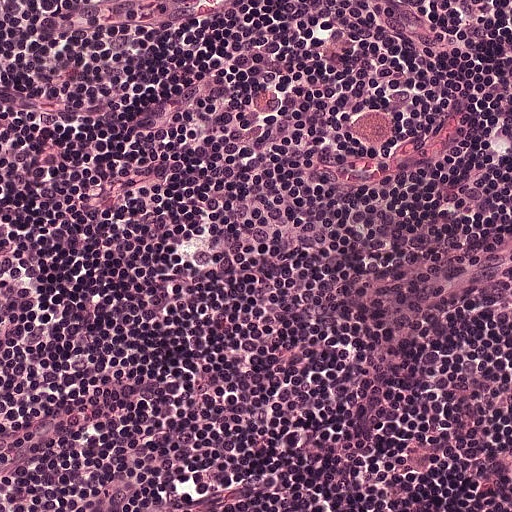
This is a crop of a whole-slide image: an H&E-stained breast-cancer sentinel lymph node section at roughly 20× magnification (the crop spans about 0.25 mm).
Question: Is there metastatic carcinoma in this field?
Answer: No, this field holds no outlined metastasis.